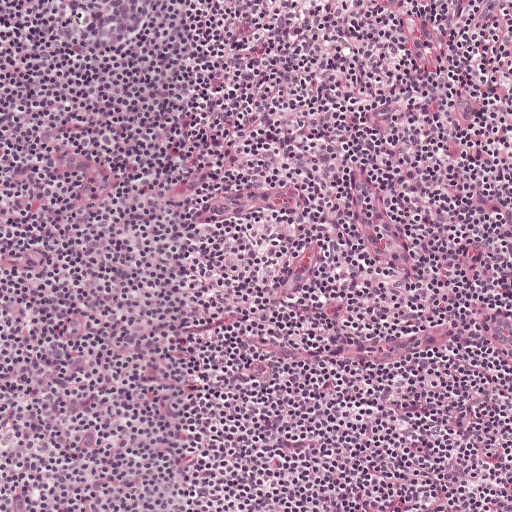
A 0.5-mm field of an H&E-stained sentinel lymph node from a breast-cancer patient (whole-slide image), shown at about 10×.